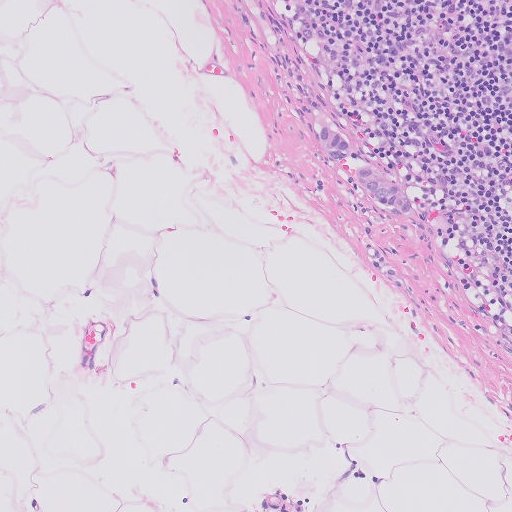
A 0.51-mm field of an H&E-stained sentinel lymph node from a breast-cancer patient (whole-slide image), shown at about 10×.
Question: Where is the metastatic tumour in this field?
Answer: Boundaries of two metastatic tumour regions, simplified and listed clockwise, largest first: region 1: (354, 166), (369, 166), (377, 170), (408, 200), (411, 207), (409, 214), (403, 218), (396, 218), (378, 205), (370, 193), (352, 179), (350, 172); region 2: (325, 123), (346, 138), (350, 144), (350, 151), (348, 158), (334, 161), (324, 152), (315, 132), (318, 124).
Under 5% of the image area is annotated as tumour.